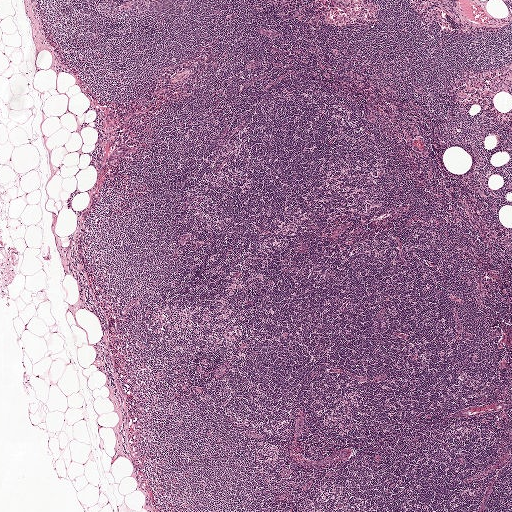
H&E-stained section of a sentinel lymph node (breast cancer), from a whole-slide image, viewed at about 2.5×: the field is about 2.0 mm across.